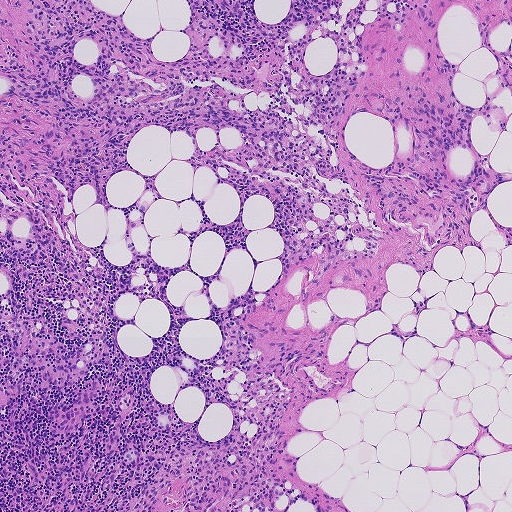
A 0.93-mm field of an H&E-stained sentinel lymph node from a breast-cancer patient (whole-slide image), shown at about 5×.